Question: 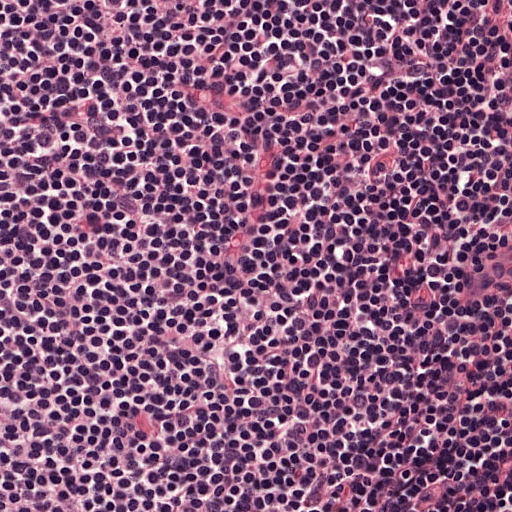
At roughly what magnification is this field shown?

Choices:
 (A) about 40×
 (B) about 2.5×
 (C) about 10×
 (D) about 5×
 (E) about 20×

Answer: (E) about 20×
This is a crop of a whole-slide image: an H&E-stained breast-cancer sentinel lymph node section at roughly 20× magnification (the crop spans about 0.25 mm).